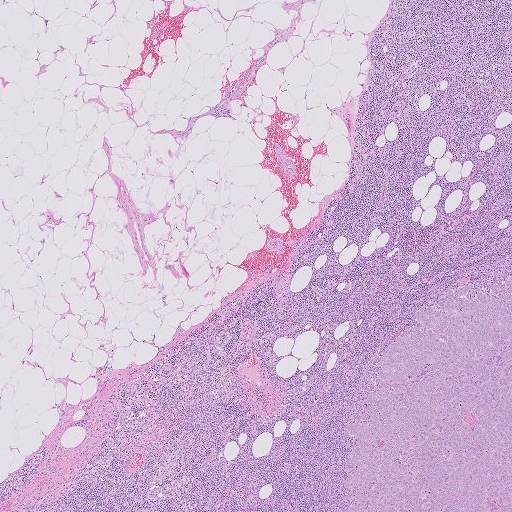
H&E-stained section of a sentinel lymph node (breast cancer), from a whole-slide image, viewed at about 2.5×: the field is about 2.0 mm across.
Metastatic tumour outline, simplified to 8 points and listed clockwise in crop pixels (x, y): (511, 271), (511, 511), (341, 511), (344, 432), (374, 380), (373, 359), (411, 324), (423, 302).
About 10% of the image area is annotated as tumour.